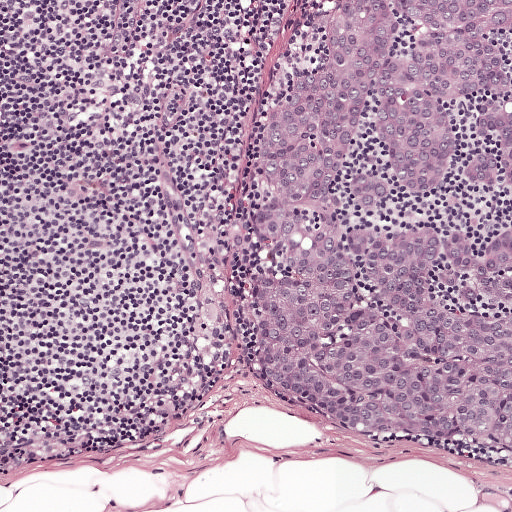
H&E-stained section of a sentinel lymph node (breast cancer), from a whole-slide image, viewed at about 10×: the field is about 0.5 mm across.
One metastatic tumour region; its boundary, reduced to 10 corners and listed clockwise: (511, 0), (511, 461), (349, 428), (270, 396), (253, 371), (244, 342), (272, 261), (248, 210), (262, 123), (343, 4).
About 40% of this field is tumour.